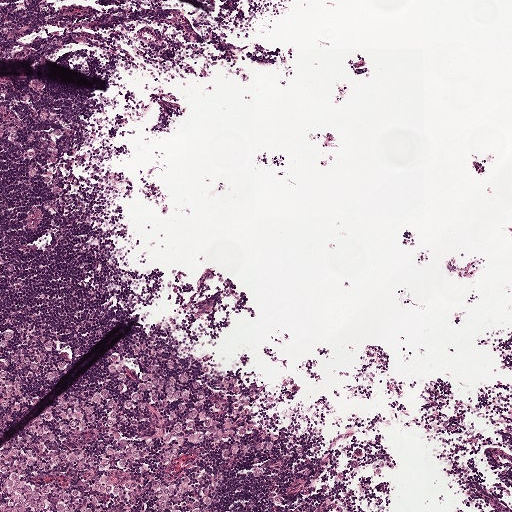
This is a crop of a whole-slide image: an H&E-stained breast-cancer sentinel lymph node section at roughly 5× magnification (the crop spans about 1 mm).
Metastatic tumour is annotated in this field.
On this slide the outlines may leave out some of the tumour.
Outlines of two tumour regions, largest first (closed clockwise paths, crop pixels): region 1: (89, 352), (151, 370), (146, 366), (185, 370), (230, 396), (262, 427), (218, 511), (0, 511), (0, 450), (108, 360); region 2: (0, 334), (88, 351), (79, 362), (59, 375), (44, 399), (29, 415), (0, 432).
The annotated tumour makes up about 15% of the crop.